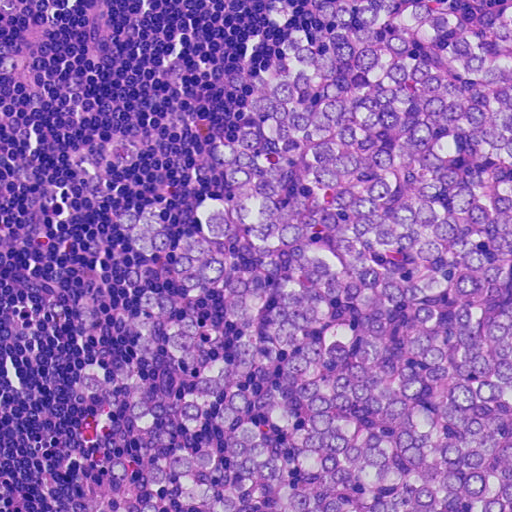
H&E-stained section of a sentinel lymph node (breast cancer), from a whole-slide image, viewed at about 20×: the field is about 0.23 mm across.
Tumour region outline (a closed clockwise path, crop pixels): (330, 0), (436, 0), (493, 19), (511, 6), (511, 511), (127, 511), (110, 476), (159, 452), (152, 424), (95, 404), (74, 372), (142, 346), (146, 288), (166, 293), (173, 260), (146, 258), (115, 218), (156, 202), (175, 234), (201, 228), (226, 194), (206, 141), (234, 137), (254, 85).
Tumour covers about 65% of the frame.